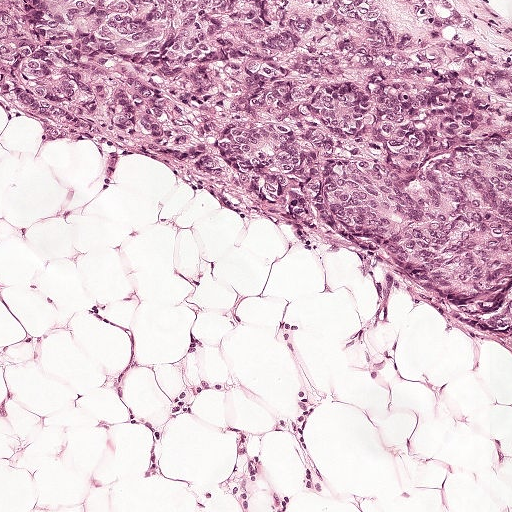
Lymph node section stained with H&E, from a whole-slide image of a breast-cancer sentinel node. Magnification about 10×, about 0.5 mm across the frame.
Metastatic tumour is annotated in this field.
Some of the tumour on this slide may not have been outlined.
Tumour region outline (a closed clockwise path, crop pixels): (0, 0), (511, 0), (511, 414), (423, 354), (316, 306), (86, 167), (0, 130).
The annotated tumour makes up about 50% of the crop.